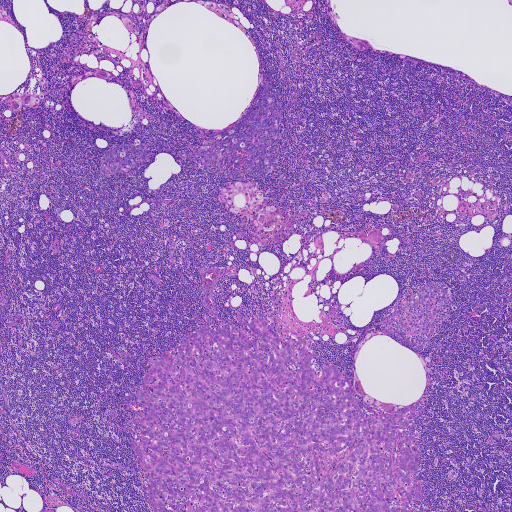
A 1.9-mm field of an H&E-stained sentinel lymph node from a breast-cancer patient (whole-slide image), shown at about 2.5×.
Question: Which parts of this field are metastatic tumour?
Answer: One metastatic tumour region; its boundary, reduced to 21 corners and listed clockwise: (264, 319), (300, 360), (299, 350), (308, 352), (316, 375), (323, 361), (334, 365), (366, 418), (416, 408), (404, 434), (416, 435), (426, 496), (410, 511), (154, 511), (131, 444), (143, 435), (135, 393), (202, 327), (226, 323), (257, 340), (249, 324).
Tumour covers about 15% of the frame.